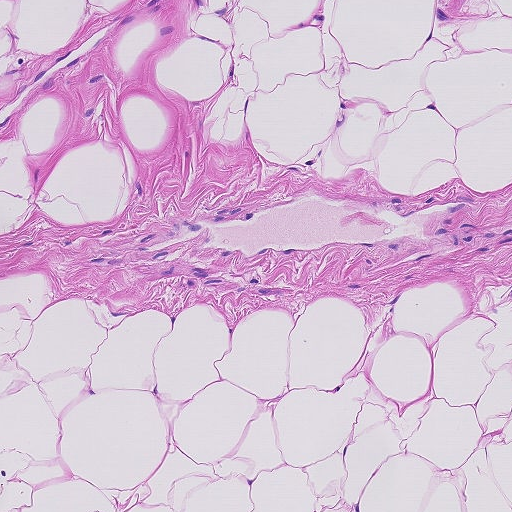
Lymph node section stained with H&E, from a whole-slide image of a breast-cancer sentinel node. Magnification about 10×, about 0.46 mm across the frame.